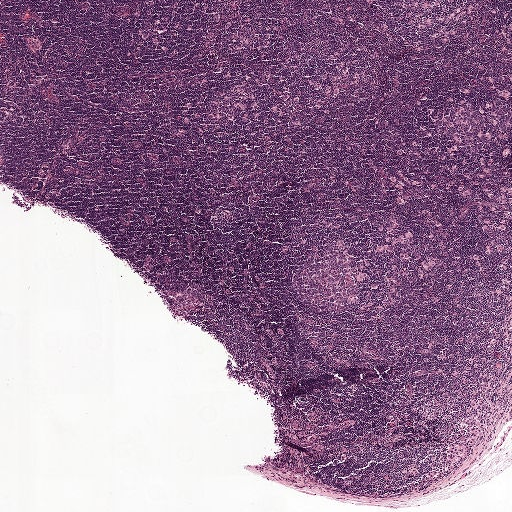
H&E-stained section of a sentinel lymph node (breast cancer), from a whole-slide image, viewed at about 2.5×: the field is about 2.0 mm across.
One metastatic tumour region; its boundary, reduced to 23 corners and listed clockwise: (484, 329), (496, 331), (500, 341), (494, 357), (497, 384), (490, 399), (490, 415), (482, 443), (464, 456), (451, 471), (440, 476), (411, 474), (408, 468), (412, 466), (425, 469), (429, 459), (445, 451), (470, 413), (473, 401), (464, 382), (463, 371), (470, 362), (486, 354).
Under 5% of the image area is annotated as tumour.